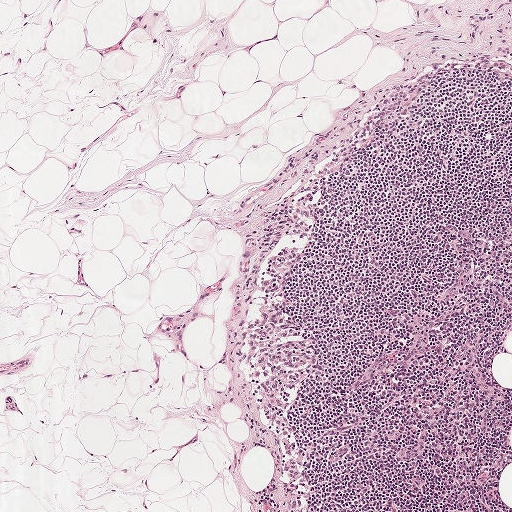
Lymph node section stained with H&E, from a whole-slide image of a breast-cancer sentinel node. Magnification about 5×, about 1 mm across the frame.
Question: Does this lymph node field contain metastatic tumour?
Answer: No, this field holds no outlined metastasis.